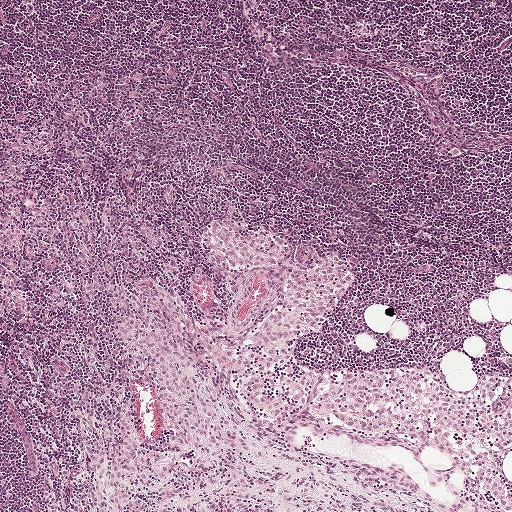
This is a crop of a whole-slide image: an H&E-stained breast-cancer sentinel lymph node section at roughly 5× magnification (the crop spans about 1 mm).
Question: Is any metastatic breast cancer visible in this crop?
Answer: Yes.
One metastatic tumour region; its boundary, reduced to 23 corners and listed clockwise: (120, 295), (129, 296), (153, 310), (159, 318), (172, 323), (192, 346), (205, 396), (214, 409), (219, 409), (206, 438), (199, 438), (192, 432), (178, 443), (169, 440), (164, 432), (160, 386), (143, 374), (129, 354), (108, 340), (110, 333), (119, 325), (119, 312), (112, 300).
The annotated tumour makes up about 5% of the crop.